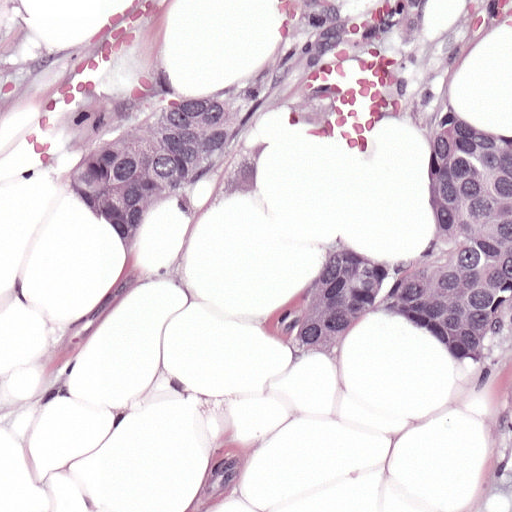
Lymph node section stained with H&E, from a whole-slide image of a breast-cancer sentinel node. Magnification about 20×, about 0.25 mm across the frame.
Two metastatic tumour regions, each outlined as a closed clockwise path in crop pixels (x, y), largest first: region 1: (424, 118), (470, 118), (511, 135), (511, 377), (432, 350), (387, 323), (320, 370), (264, 363), (262, 313), (332, 231), (374, 251), (430, 231); region 2: (300, 0), (392, 0), (314, 64), (260, 148), (247, 148), (167, 226), (124, 250), (82, 214), (0, 205), (0, 152), (62, 184), (114, 118), (210, 84), (297, 34).
The annotated tumour makes up about 25% of the crop.